H&E-stained section of a sentinel lymph node (breast cancer), from a whole-slide image, viewed at about 5×: the field is about 1 mm across.
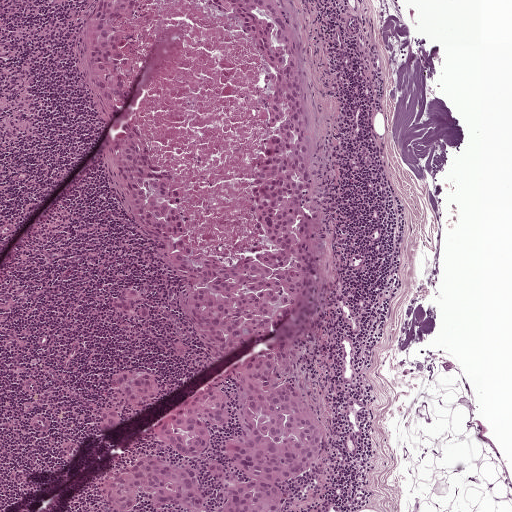
Question: Where is the metastatic tumour in this field?
Answer: Two metastatic tumour regions, each outlined as a closed clockwise path in crop pixels (x, y), largest first: region 1: (94, 4), (290, 8), (316, 281), (297, 363), (324, 443), (275, 511), (214, 511), (207, 458), (247, 481), (212, 433), (196, 463), (203, 510), (147, 509), (138, 491), (113, 511), (94, 491), (131, 457), (191, 460), (154, 433), (205, 385), (238, 426), (228, 375), (109, 184), (80, 54); region 2: (129, 371), (144, 372), (151, 377), (156, 389), (144, 405), (123, 408), (119, 430), (105, 431), (98, 419), (110, 393), (109, 379).
About 35% of the image area is annotated as tumour.